Lymph node section stained with H&E, from a whole-slide image of a breast-cancer sentinel node. Magnification about 10×, about 0.5 mm across the frame.
Image:
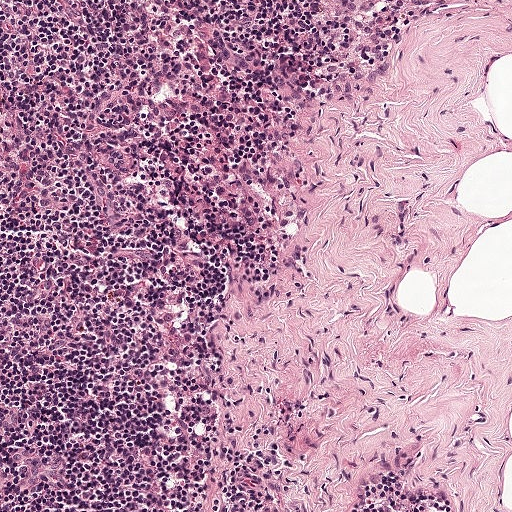
Question:
Is any metastatic breast cancer visible in this crop?
Answer:
No: no metastatic tumour is outlined anywhere in this field.